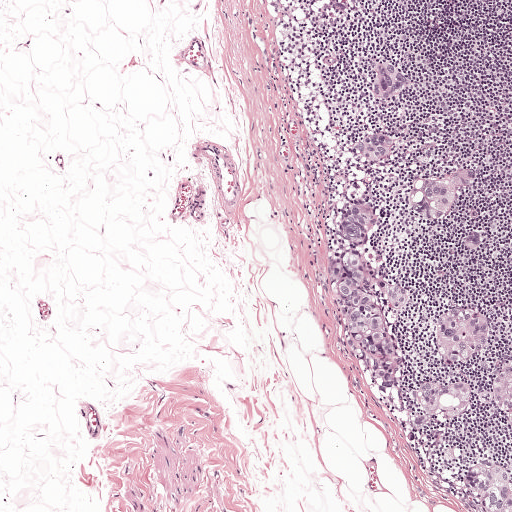
Lymph node section stained with H&E, from a whole-slide image of a breast-cancer sentinel node. Magnification about 5×, about 1 mm across the frame.
Outlines of the eight largest metastatic tumour regions, each a closed clockwise path in crop pixels (x, y), largest first: region 1: (354, 200), (370, 200), (379, 205), (383, 218), (373, 242), (383, 252), (384, 271), (409, 293), (410, 300), (402, 310), (383, 307), (386, 325), (403, 359), (397, 389), (392, 391), (373, 386), (344, 346), (330, 283), (335, 258), (345, 250), (346, 244), (333, 244), (331, 237), (346, 203); region 2: (463, 378), (469, 378), (474, 382), (475, 395), (467, 415), (460, 421), (426, 428), (418, 446), (411, 446), (406, 442), (405, 436), (409, 421), (420, 413), (414, 401), (414, 391), (418, 384), (424, 380), (446, 382); region 3: (464, 165), (480, 167), (479, 179), (475, 184), (463, 188), (458, 192), (443, 216), (432, 221), (417, 219), (406, 200), (405, 192), (413, 177), (427, 174), (441, 175); region 4: (483, 458), (503, 462), (511, 469), (511, 511), (483, 511), (466, 500), (460, 495), (458, 488), (458, 472), (464, 466); region 5: (455, 306), (485, 316), (487, 323), (487, 331), (478, 351), (468, 361), (462, 362), (448, 362), (443, 359), (438, 349), (435, 330), (439, 316), (448, 308); region 6: (506, 364), (511, 364), (511, 438), (505, 427), (504, 420), (488, 405), (485, 397), (491, 377); region 7: (381, 128), (393, 131), (395, 137), (394, 150), (384, 160), (359, 160), (351, 154), (348, 148), (353, 141), (359, 136), (370, 130); region 8: (383, 60), (412, 79), (413, 86), (410, 92), (396, 99), (384, 99), (372, 92), (369, 87), (371, 81), (377, 65).
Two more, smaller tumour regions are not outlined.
The annotated tumour makes up about 10% of the crop.